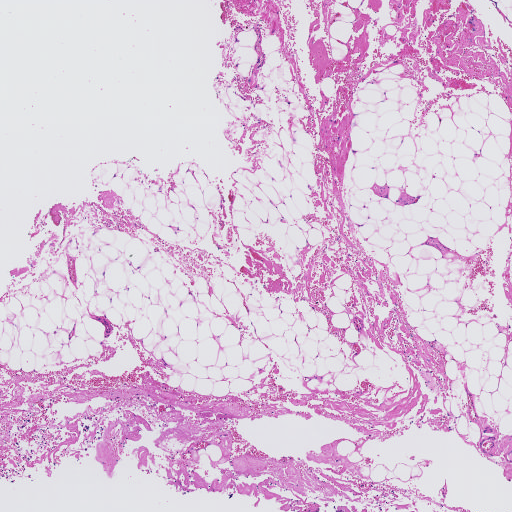
A 1.9-mm field of an H&E-stained sentinel lymph node from a breast-cancer patient (whole-slide image), shown at about 2.5×.